Question: 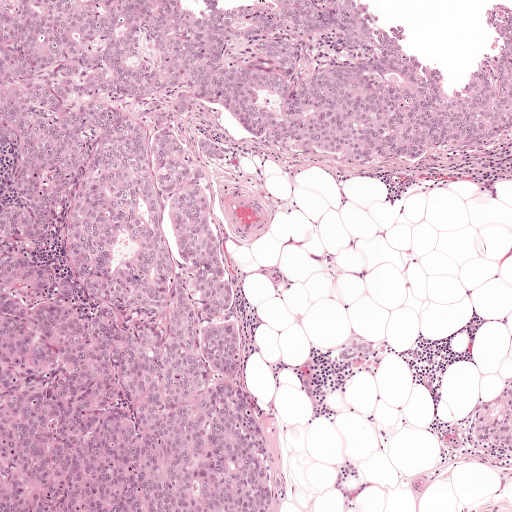
About what magnification does this crop show?

Choices:
 (A) about 40×
 (B) about 20×
 (C) about 10×
 (D) about 2.5×
 (E) about 5×

Answer: (E) about 5×
H&E-stained section of a sentinel lymph node (breast cancer), from a whole-slide image, viewed at about 5×: the field is about 1 mm across.
Outlines of three tumour regions, largest first (closed clockwise paths, crop pixels): region 1: (0, 0), (365, 0), (404, 25), (403, 45), (444, 67), (454, 90), (487, 38), (482, 13), (511, 4), (511, 133), (456, 153), (326, 158), (192, 103), (190, 116), (224, 143), (219, 160), (201, 156), (224, 268), (240, 280), (233, 305), (244, 378), (275, 452), (282, 506), (0, 511); region 2: (511, 378), (511, 453), (491, 450), (476, 441), (467, 427), (473, 412), (499, 392), (509, 379); region 3: (356, 337), (372, 344), (372, 361), (357, 362), (343, 368), (333, 356), (340, 341).
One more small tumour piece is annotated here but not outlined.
About 60% of this field is tumour.